This is a crop of a whole-slide image: an H&E-stained breast-cancer sentinel lymph node section at roughly 5× magnification (the crop spans about 0.93 mm).
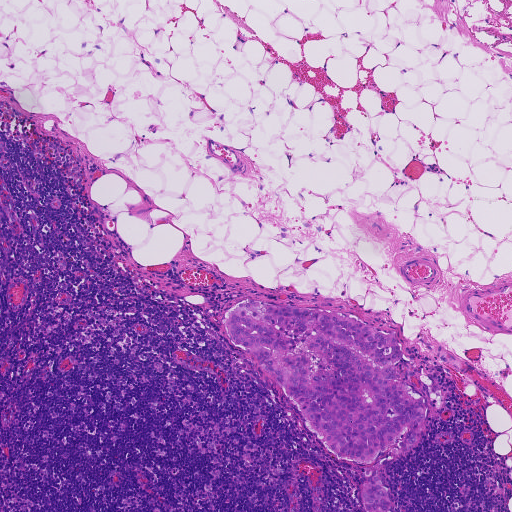
Outlines of two tumour regions, largest first (closed clockwise paths, crop pixels): region 1: (249, 298), (339, 314), (394, 333), (403, 352), (391, 381), (404, 383), (424, 406), (414, 447), (401, 453), (400, 438), (380, 451), (372, 463), (345, 461), (327, 450), (225, 328), (227, 310); region 2: (376, 475), (381, 480), (388, 490), (390, 503), (388, 511), (366, 511), (361, 493), (370, 477).
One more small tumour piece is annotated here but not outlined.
About 10% of the image area is annotated as tumour.